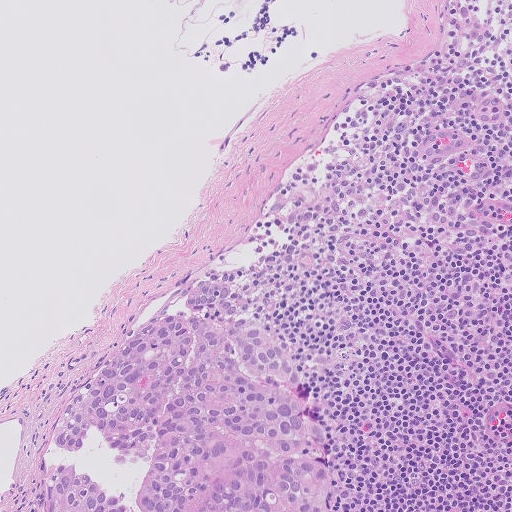
A 0.51-mm field of an H&E-stained sentinel lymph node from a breast-cancer patient (whole-slide image), shown at about 10×.
Question: Which parts of this field are metastatic tumour? Answer with the outline of each region, in pixels.
Answer: One metastatic tumour region; its boundary, reduced to 10 corners and listed clockwise: (235, 283), (242, 304), (280, 330), (320, 416), (329, 461), (323, 511), (42, 511), (50, 450), (69, 406), (168, 299).
Tumour covers about 20% of the frame.